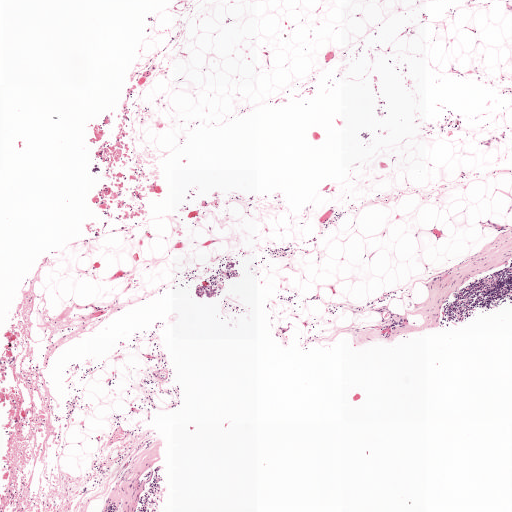
A 2.0-mm field of an H&E-stained sentinel lymph node from a breast-cancer patient (whole-slide image), shown at about 2.5×.
Question: Where is the metastatic tumour in this field?
Answer: The outlined metastatic tumour's edge, as a closed clockwise path of 7 points: (230, 260), (241, 261), (244, 275), (223, 294), (211, 300), (196, 300), (192, 287).
Under 5% of this field is tumour.